Question: 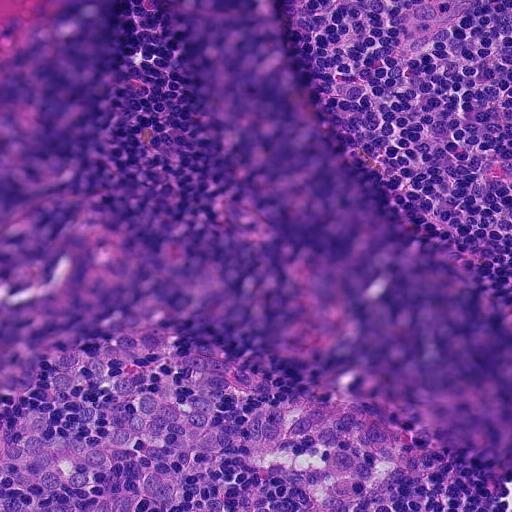
This is a crop of a whole-slide image: an H&E-stained breast-cancer sentinel lymph node section at roughly 20× magnification (the crop spans about 0.23 mm).
What fraction of the image area is metastatic tumour?

Choices:
 (A) none: no tumour is outlined
 (B) about 25% to 45%
 (C) about 5% or less
 (D) about 50% or more
 (E) about 10% to 20%

Answer: (C) about 5% or less
About 5% of the field is tumour.
The outlined metastatic tumour's edge, as a closed clockwise path of 32 points: (155, 326), (174, 330), (168, 349), (129, 358), (154, 388), (172, 399), (188, 401), (198, 384), (210, 396), (218, 442), (200, 460), (154, 437), (128, 447), (94, 492), (68, 496), (44, 489), (40, 511), (0, 511), (0, 415), (14, 430), (27, 412), (47, 412), (54, 430), (72, 438), (92, 436), (112, 402), (98, 387), (58, 393), (47, 374), (54, 353), (74, 341), (115, 331).